A 0.12-mm field of an H&E-stained sentinel lymph node from a breast-cancer patient (whole-slide image), shown at about 40×.
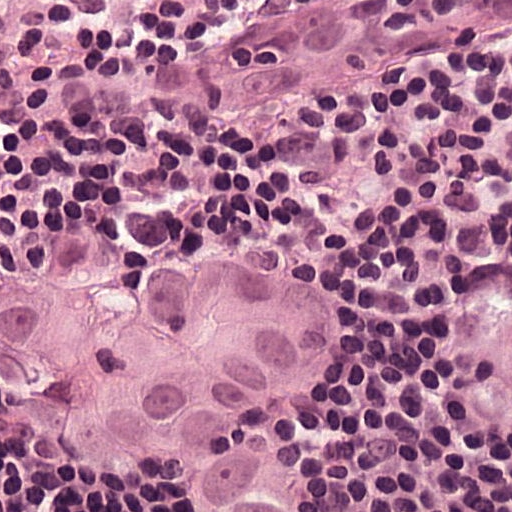
Question: Where is the metastatic tumour in this field?
Answer: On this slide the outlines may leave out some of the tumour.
Outlines of two tumour regions, largest first (closed clockwise paths, crop pixels): region 1: (273, 244), (349, 292), (347, 382), (294, 419), (302, 511), (179, 511), (151, 484), (51, 450), (0, 399), (1, 295), (63, 266); region 2: (505, 296), (511, 296), (511, 448), (484, 436), (479, 428), (471, 425), (461, 402), (458, 402), (455, 370), (455, 341), (458, 341), (471, 315), (484, 310), (484, 307), (503, 302).
About 30% of the image area is annotated as tumour.